Question: 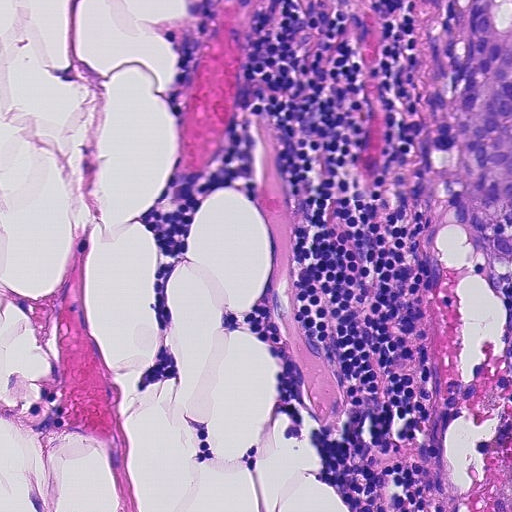
A 0.23-mm field of an H&E-stained sentinel lymph node from a breast-cancer patient (whole-slide image), shown at about 20×.
Estimate the proportion of this field that is metastatic tumour.

Choices:
 (A) about 10% to 20%
 (B) about 5% or less
 (C) about 25% to 45%
 (D) none: no tumour is outlined
 (E) about 50% or more

Answer: (A) about 10% to 20%
About 10% of the field is tumour.
Metastatic tumour outline, simplified to 8 points and listed clockwise in crop pixels (x, y): (403, 0), (511, 0), (511, 258), (484, 253), (453, 228), (423, 170), (412, 132), (416, 92).